Question: 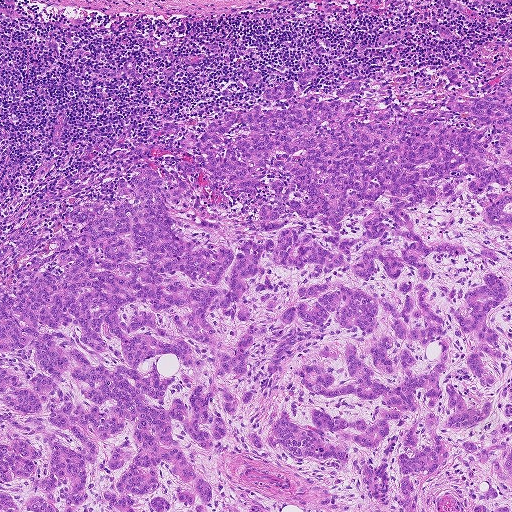
Lymph node section stained with H&E, from a whole-slide image of a breast-cancer sentinel node. Magnification about 5×, about 0.93 mm across the frame.
Estimate the proportion of this field that is metastatic tumour.

Choices:
 (A) about 5% or less
 (B) none: no tumour is outlined
 (C) about 25% to 45%
 (D) about 50% or more
 (E) about 10% to 20%

Answer: (D) about 50% or more
About 75% of the field is tumour.
Metastatic tumour outline, simplified to 24 points and listed clockwise in crop pixels (x, y): (444, 61), (458, 85), (508, 74), (511, 511), (0, 511), (0, 298), (20, 285), (22, 232), (57, 273), (68, 210), (194, 161), (163, 123), (196, 134), (226, 109), (288, 108), (243, 68), (268, 87), (321, 67), (308, 95), (374, 80), (368, 112), (444, 103), (461, 88), (438, 75).